Image:
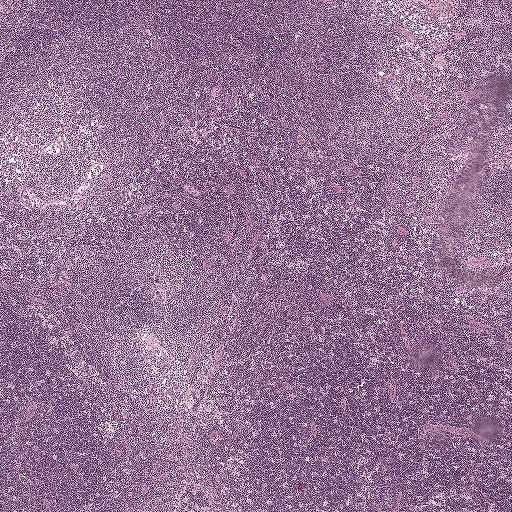
Lymph node section stained with H&E, from a whole-slide image of a breast-cancer sentinel node. Magnification about 2.5×, about 2.0 mm across the frame.
Question:
Does this lymph node field contain metastatic tumour?
Answer:
No: no metastatic tumour is outlined anywhere in this field.